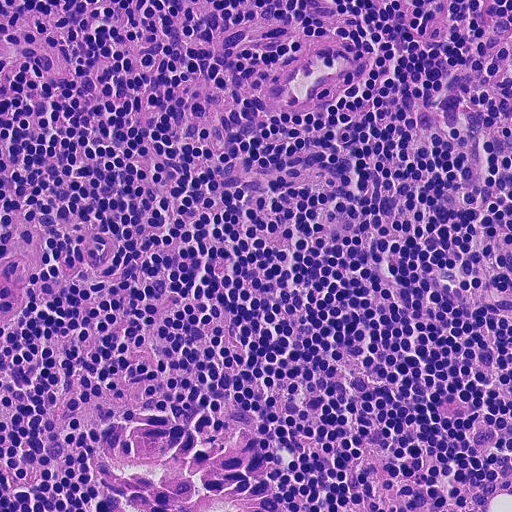
H&E-stained section of a sentinel lymph node (breast cancer), from a whole-slide image, viewed at about 20×: the field is about 0.23 mm across.
Metastatic tumour outline, simplified to 10 points and listed clockwise in crop pixels (x, y): (130, 403), (186, 424), (208, 440), (266, 432), (278, 458), (280, 511), (100, 511), (98, 468), (82, 428), (101, 407).
About 5% of the image area is annotated as tumour.